Question: 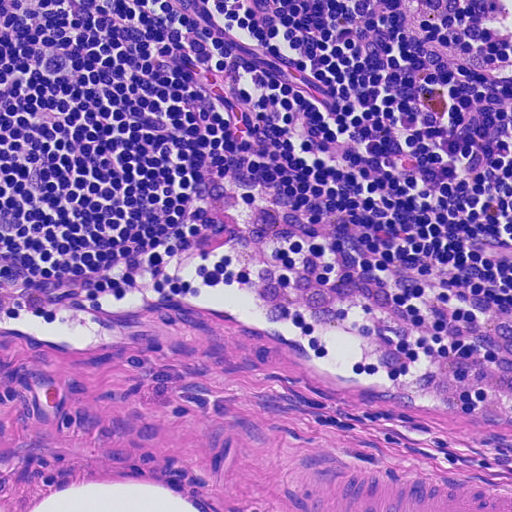
About what magnification does this crop show?

Choices:
 (A) about 40×
 (B) about 5×
 (C) about 2.5×
 (D) about 20×
 (E) about 10×

Answer: (D) about 20×
This is a crop of a whole-slide image: an H&E-stained breast-cancer sentinel lymph node section at roughly 20× magnification (the crop spans about 0.23 mm).